H&E-stained section of a sentinel lymph node (breast cancer), from a whole-slide image, viewed at about 20×: the field is about 0.25 mm across.
Image:
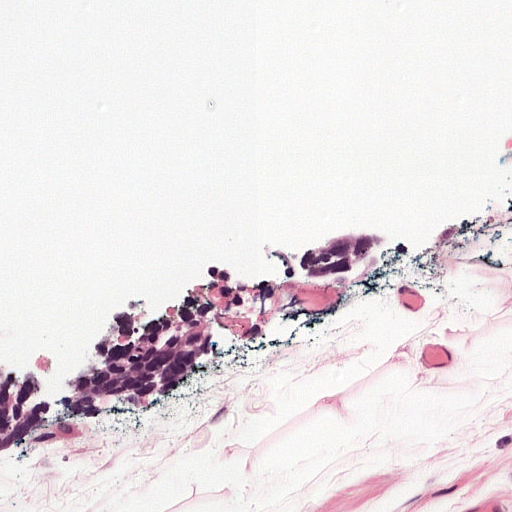
Question:
Which parts of this field are metastatic tumour?
Answer:
Boundaries of two metastatic tumour regions, simplified and listed clockwise, largest first: region 1: (157, 292), (223, 303), (197, 382), (0, 474), (0, 343); region 2: (322, 234), (397, 240), (362, 270), (317, 279), (286, 257).
The annotated tumour makes up about 10% of the crop.